Question: 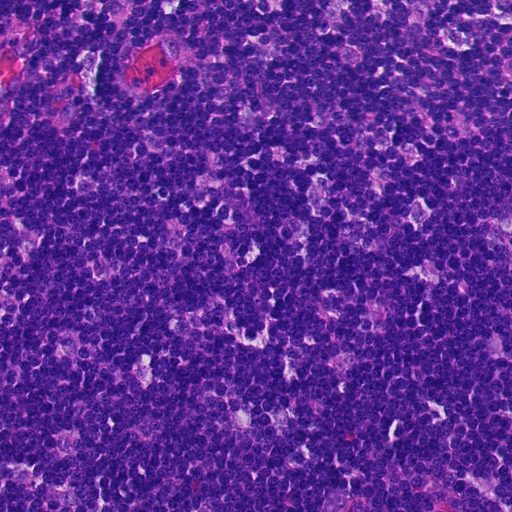
At roughly what magnification is this field shown?

Choices:
 (A) about 5×
 (B) about 2.5×
 (C) about 40×
 (D) about 20×
 (E) about 10×

Answer: (D) about 20×
This is a crop of a whole-slide image: an H&E-stained breast-cancer sentinel lymph node section at roughly 20× magnification (the crop spans about 0.23 mm).